Question: 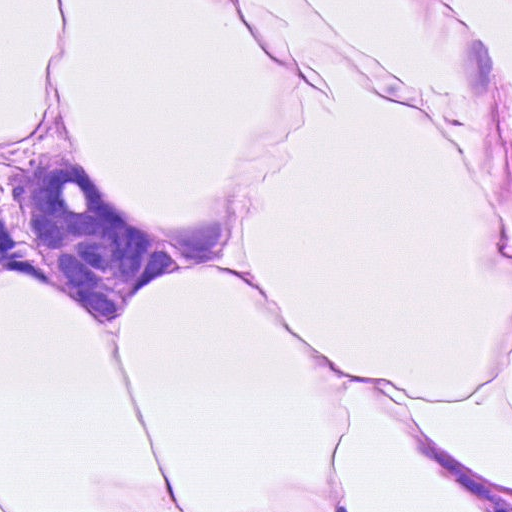
About what magnification does this crop show?

Choices:
 (A) about 10×
 (B) about 5×
 (C) about 20×
 (D) about 2.5×
 (E) about 40×

Answer: (E) about 40×
This is a crop of a whole-slide image: an H&E-stained breast-cancer sentinel lymph node section at roughly 40× magnification (the crop spans about 0.12 mm).
One metastatic tumour region; its boundary, reduced to 11 corners and listed clockwise: (56, 118), (153, 216), (221, 196), (240, 214), (236, 257), (203, 287), (125, 287), (97, 337), (54, 275), (0, 267), (0, 127).
About 10% of this field is tumour.